Image:
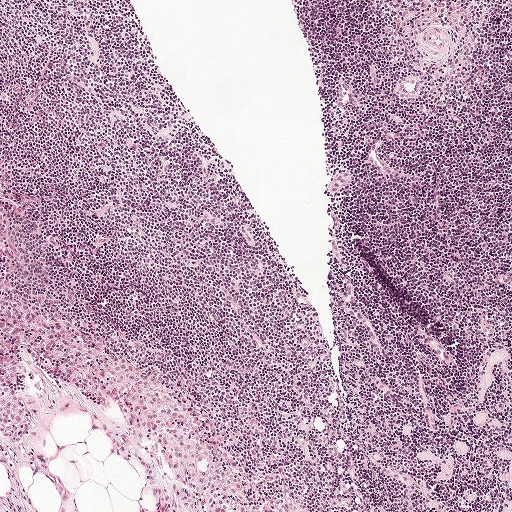
A 1-mm field of an H&E-stained sentinel lymph node from a breast-cancer patient (whole-slide image), shown at about 5×.
Question:
Is there metastatic carcinoma in this field?
Answer:
No, this field holds no outlined metastasis.